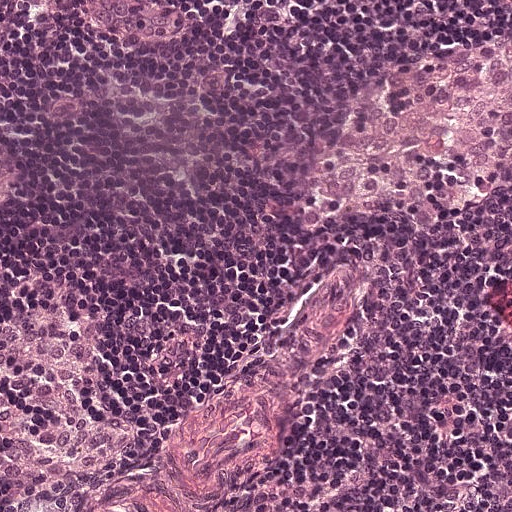
Lymph node section stained with H&E, from a whole-slide image of a breast-cancer sentinel node. Magnification about 20×, about 0.25 mm across the frame.
Question: Does this lymph node field contain metastatic tumour?
Answer: No: no metastatic tumour is outlined anywhere in this field.